Image:
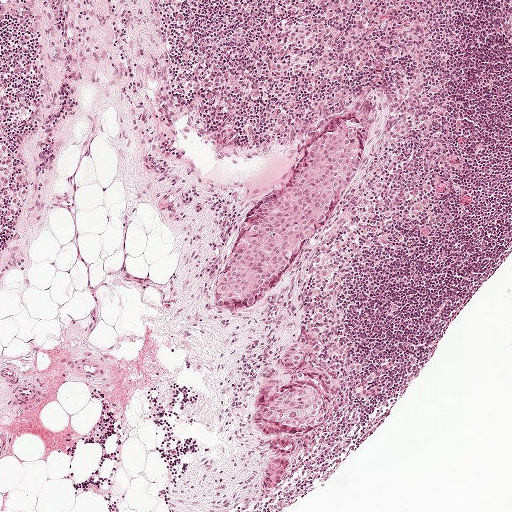
H&E-stained section of a sentinel lymph node (breast cancer), from a whole-slide image, viewed at about 5×: the field is about 1 mm across.
Question:
Where is the metastatic tumour in this field? Give each region's outline as (x, y) pixel points.
Answer:
Boundaries of two metastatic tumour regions, simplified and listed clockwise, largest first: region 1: (364, 115), (371, 131), (371, 146), (354, 189), (324, 215), (308, 246), (260, 302), (234, 314), (214, 313), (212, 274), (228, 257), (261, 198), (292, 176), (301, 158), (344, 118); region 2: (305, 384), (320, 386), (324, 392), (328, 423), (318, 431), (291, 438), (273, 438), (250, 432), (246, 422), (251, 406), (269, 398), (276, 391).
The annotated tumour makes up about 5% of the crop.

Image:
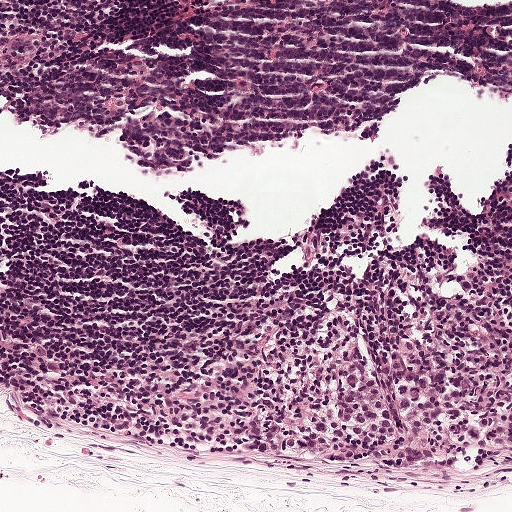
H&E-stained section of a sentinel lymph node (breast cancer), from a whole-slide image, viewed at about 10×: the field is about 0.5 mm across.
Question:
Where is the metastatic tumour in this field? Give each region's outline as (x, y) pixel points.
Answer:
Metastatic tumour outline, simplified to 11 points and listed clockwise in crop pixels (x, y): (365, 304), (420, 333), (511, 320), (511, 477), (229, 458), (120, 429), (92, 391), (93, 370), (114, 356), (162, 352), (282, 308).
About 20% of this field is tumour.

Image:
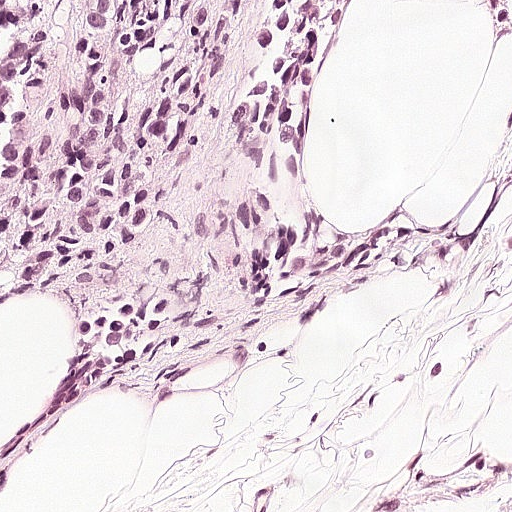
Lymph node section stained with H&E, from a whole-slide image of a breast-cancer sentinel node. Magnification about 20×, about 0.25 mm across the frame.
Question:
Where is the metastatic tumour in this field? Give each region's outline as (x, y) pixel points.
Answer:
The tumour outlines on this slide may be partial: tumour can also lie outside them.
Boundaries of two metastatic tumour regions, simplified and listed clockwise, largest first: region 1: (0, 0), (370, 0), (350, 52), (300, 96), (290, 175), (334, 268), (289, 328), (111, 387), (48, 304), (24, 294), (2, 299); region 2: (496, 0), (506, 0), (506, 4), (502, 12), (502, 15), (500, 15), (498, 10), (498, 1), (496, 1).
About 40% of the image area is annotated as tumour.

Image:
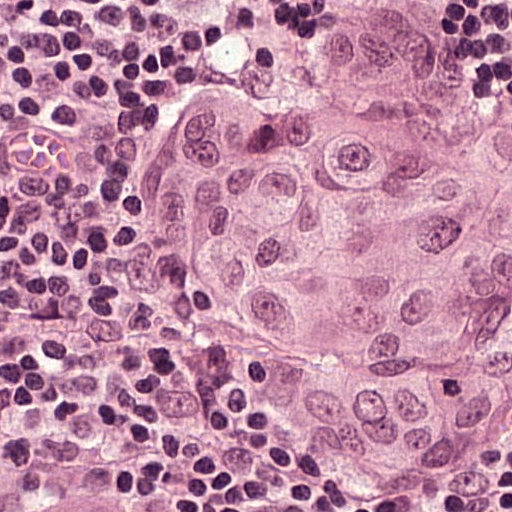
H&E-stained section of a sentinel lymph node (breast cancer), from a whole-slide image, viewed at about 40×: the field is about 0.12 mm across.
Question:
Where is the metastatic tumour in this field? Give each region's outline as (x, y) pixel points.
Answer:
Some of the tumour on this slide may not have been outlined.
Outlines of two tumour regions, largest first (closed clockwise paths, crop pixels): region 1: (343, 0), (486, 11), (511, 48), (511, 399), (503, 399), (474, 484), (434, 511), (366, 511), (286, 484), (224, 387), (224, 364), (155, 319), (110, 256), (110, 171), (127, 125), (207, 80), (252, 28); region 2: (87, 478), (104, 478), (177, 511), (19, 511), (19, 507), (30, 507), (30, 495), (47, 495), (53, 489), (70, 489), (70, 484), (82, 484).
The annotated tumour makes up about 60% of the crop.